Question: 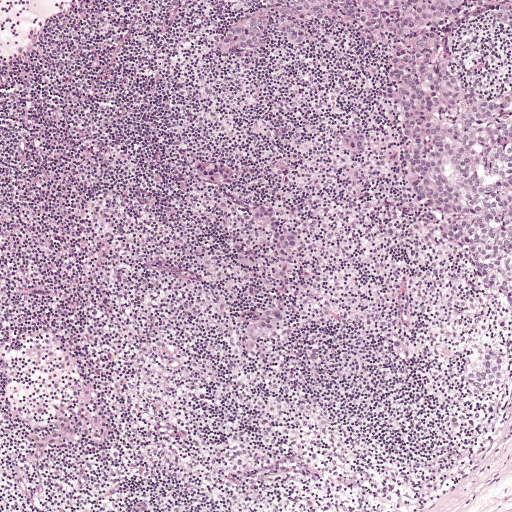
A 1-mm field of an H&E-stained sentinel lymph node from a breast-cancer patient (whole-slide image), shown at about 5×.
Estimate the proportion of this field that is metastatic tumour.

Choices:
 (A) about 50% or more
 (B) none: no tumour is outlined
 (C) about 5% or less
 (D) about 10% to 20%
 (E) about 25% to 45%

Answer: (D) about 10% to 20%
Six metastatic tumour regions, each outlined as a closed clockwise path in crop pixels (x, y), largest first: region 1: (511, 0), (511, 45), (506, 22), (479, 13), (459, 20), (448, 37), (474, 90), (502, 99), (511, 92), (511, 331), (504, 322), (508, 311), (481, 290), (402, 185), (397, 135), (355, 156), (336, 144), (334, 132), (355, 122), (374, 140), (394, 129), (394, 105), (371, 97), (372, 82), (391, 53), (321, 18), (307, 51), (295, 53), (283, 46), (271, 9), (272, 44), (252, 63), (228, 60), (216, 53), (218, 41), (252, 4); region 2: (198, 155), (232, 162), (240, 173), (235, 184), (238, 196), (249, 202), (260, 198), (270, 202), (277, 211), (277, 230), (299, 229), (303, 234), (302, 254), (298, 262), (274, 260), (282, 300), (292, 309), (289, 334), (267, 342), (254, 363), (242, 359), (238, 348), (239, 332), (256, 312), (278, 300), (271, 257), (239, 270), (224, 251), (228, 240), (239, 238), (260, 253), (271, 256), (273, 232), (250, 226), (248, 213), (241, 204), (230, 196), (192, 182), (184, 173), (186, 160); region 3: (499, 348), (510, 364), (510, 378), (505, 389), (497, 397), (486, 401), (472, 399), (464, 391), (458, 380), (460, 367), (476, 349); region 4: (392, 336), (406, 336), (419, 345), (418, 358), (407, 359), (394, 358), (386, 347); region 5: (291, 166), (291, 180), (287, 184), (282, 184), (283, 168); region 6: (158, 0), (159, 0), (152, 4), (150, 15), (138, 10), (148, 4).
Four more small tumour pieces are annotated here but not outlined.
About 15% of the field is tumour.